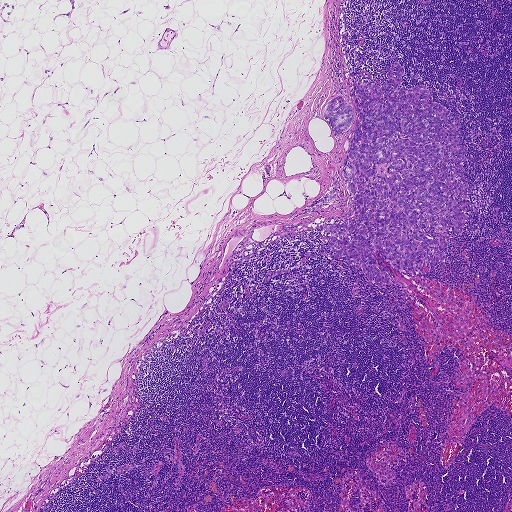
This is a crop of a whole-slide image: an H&E-stained breast-cancer sentinel lymph node section at roughly 2.5× magnification (the crop spans about 1.9 mm).
Outlines of two tumour regions, largest first (closed clockwise paths, crop pixels): region 1: (394, 61), (410, 88), (433, 89), (447, 123), (460, 123), (471, 191), (457, 203), (471, 218), (459, 235), (446, 229), (446, 260), (422, 273), (371, 253), (403, 284), (380, 287), (333, 255), (324, 223), (352, 210), (341, 174), (351, 89), (381, 89); region 2: (337, 96), (343, 96), (353, 108), (351, 124), (346, 133), (338, 133), (325, 120), (324, 110).
The annotated tumour makes up about 10% of the crop.